Question: 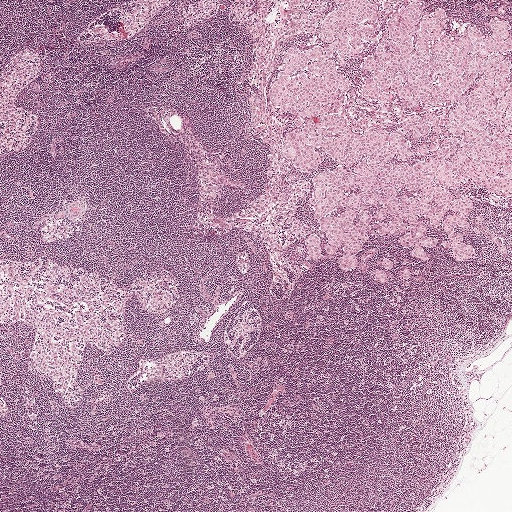
Lymph node section stained with H&E, from a whole-slide image of a breast-cancer sentinel node. Magnification about 2.5×, about 2.0 mm across the frame.
Estimate the proportion of this field that is metastatic tumour.

Choices:
 (A) none: no tumour is outlined
 (B) about 5% or less
 (C) about 50% or more
 (D) about 10% to 20%
 (E) about 25% to 45%

Answer: (D) about 10% to 20%
Outlines of two tumour regions, largest first (closed clockwise paths, crop pixels): region 1: (332, 0), (421, 0), (452, 38), (511, 20), (511, 196), (445, 185), (471, 198), (474, 260), (448, 260), (447, 225), (421, 217), (427, 262), (370, 234), (342, 270), (342, 240), (306, 260), (311, 179), (336, 161), (322, 147), (304, 174), (281, 157), (292, 124), (267, 90); region 2: (372, 268), (375, 268), (383, 271), (385, 274), (385, 280), (384, 282), (379, 282), (370, 276), (370, 272).
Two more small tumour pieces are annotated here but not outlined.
About 20% of the field is tumour.